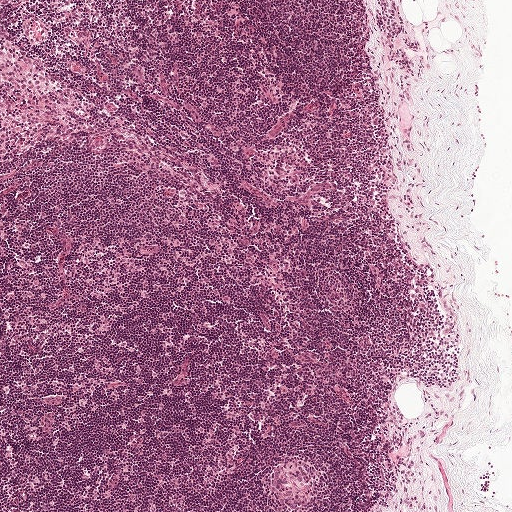
A 1-mm field of an H&E-stained sentinel lymph node from a breast-cancer patient (whole-slide image), shown at about 5×.